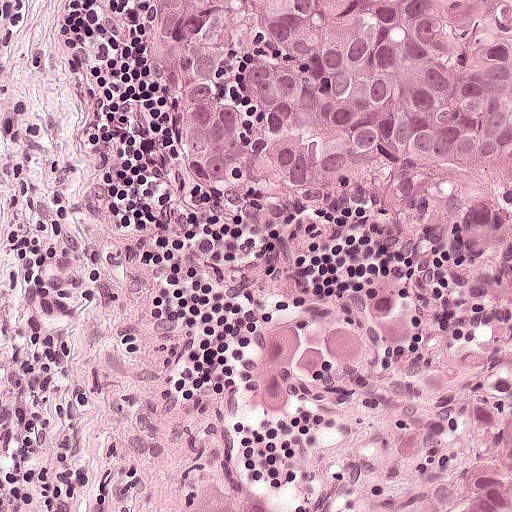
H&E-stained section of a sentinel lymph node (breast cancer), from a whole-slide image, viewed at about 20×: the field is about 0.25 mm across.
Metastatic tumour is annotated in this field.
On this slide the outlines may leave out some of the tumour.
Metastatic tumour outline, simplified to 14 points and listed clockwise in crop pixels (x, y): (511, 0), (511, 511), (412, 511), (443, 484), (485, 383), (474, 338), (408, 296), (427, 284), (418, 277), (312, 246), (200, 192), (148, 78), (162, 24), (156, 2).
About 35% of the image area is annotated as tumour.